H&E-stained section of a sentinel lymph node (breast cancer), from a whole-slide image, viewed at about 10×: the field is about 0.46 mm across.
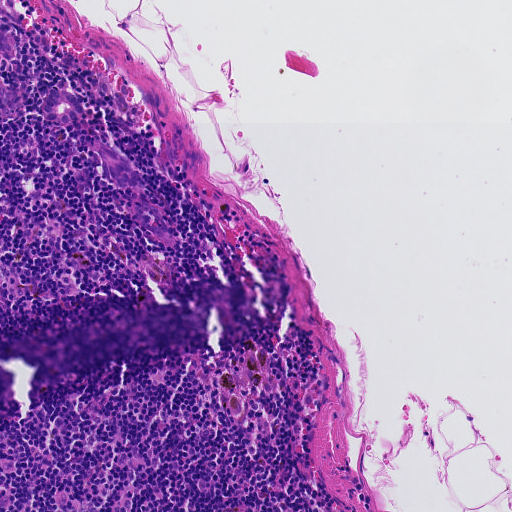
Boundaries of three metastatic tumour regions, simplified and listed clockwise, largest first: region 1: (101, 142), (128, 156), (140, 173), (143, 182), (137, 190), (122, 190), (112, 184), (100, 166), (100, 156), (94, 145); region 2: (49, 88), (68, 91), (78, 96), (83, 104), (82, 114), (76, 122), (66, 123), (46, 115), (43, 106); region 3: (0, 11), (14, 29), (18, 40), (17, 50), (8, 55), (0, 53).
Under 5% of this field is tumour.